Question: 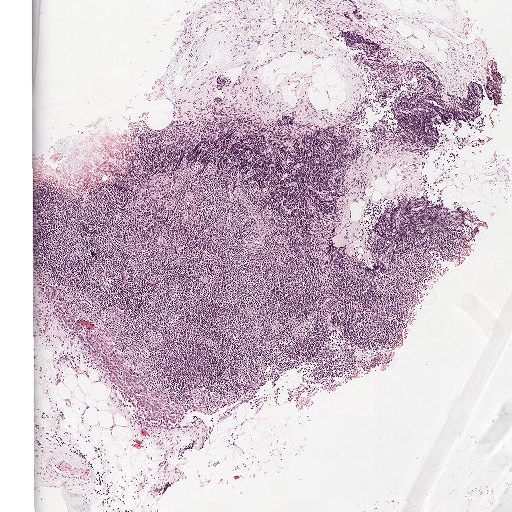
About what magnification does this crop show?

Choices:
 (A) about 10×
 (B) about 20×
 (C) about 2.5×
 (D) about 40×
 (E) about 5×

Answer: (C) about 2.5×
Lymph node section stained with H&E, from a whole-slide image of a breast-cancer sentinel node. Magnification about 2.5×, about 2.0 mm across the frame.